A 1-mm field of an H&E-stained sentinel lymph node from a breast-cancer patient (whole-slide image), shown at about 5×.
Image:
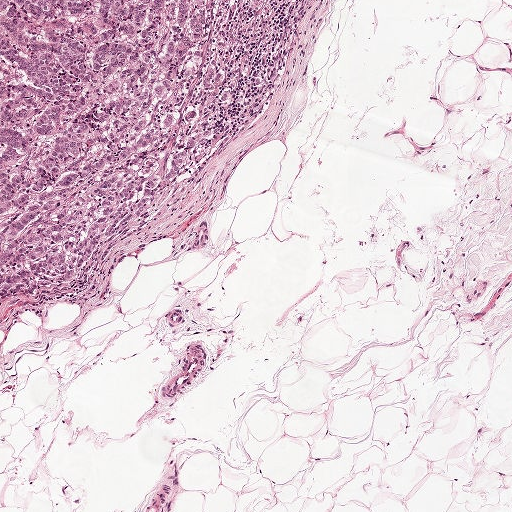
Question:
Is any metastatic breast cancer visible in this crop?
Answer:
Yes.
The outlined metastatic tumour's edge, as a closed clockwise path of 5 points: (0, 0), (318, 0), (270, 126), (214, 208), (0, 326).
The annotated tumour makes up about 25% of the crop.